Lymph node section stained with H&E, from a whole-slide image of a breast-cancer sentinel node. Magnification about 20×, about 0.25 mm across the frame.
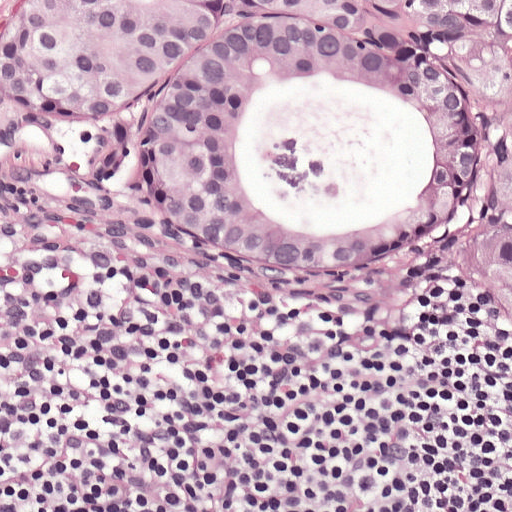
The outlined metastatic tumour's edge, as a closed clockwise path of 13 points: (0, 0), (511, 0), (511, 329), (464, 280), (402, 263), (320, 276), (228, 268), (164, 232), (138, 198), (131, 118), (90, 130), (10, 112), (0, 99).
Tumour covers about 45% of the frame.